Lymph node section stained with H&E, from a whole-slide image of a breast-cancer sentinel node. Magnification about 10×, about 0.5 mm across the frame.
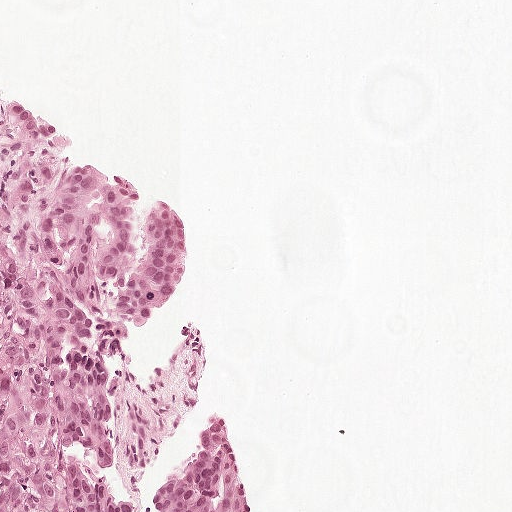
Metastatic tumour is annotated in this field.
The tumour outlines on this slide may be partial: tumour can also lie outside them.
Outlines of two tumour regions, largest first (closed clockwise paths, crop pixels): region 1: (0, 82), (53, 138), (168, 200), (185, 231), (182, 283), (103, 362), (137, 511), (0, 511); region 2: (218, 416), (233, 444), (250, 511), (156, 511), (160, 478), (174, 468), (211, 420).
The annotated tumour makes up about 20% of the crop.